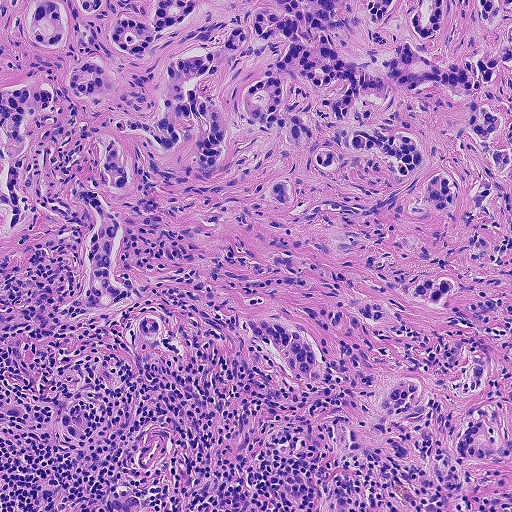
A 0.46-mm field of an H&E-stained sentinel lymph node from a breast-cancer patient (whole-slide image), shown at about 10×.
Outlines of the eight largest metastatic tumour regions, each a closed clockwise path in crop pixels (x, y), largest first: region 1: (0, 0), (511, 0), (511, 143), (509, 130), (462, 145), (457, 103), (426, 91), (388, 123), (460, 185), (452, 218), (400, 214), (414, 180), (383, 193), (309, 174), (303, 210), (270, 211), (268, 182), (303, 154), (274, 136), (243, 137), (194, 190), (158, 185), (132, 157), (134, 191), (102, 192), (122, 218), (111, 273), (133, 297), (60, 315), (93, 220), (60, 179), (84, 154), (70, 106), (23, 156), (34, 224), (4, 240); region 2: (494, 401), (511, 403), (511, 454), (487, 461), (470, 461), (455, 454), (457, 438), (472, 408); region 3: (247, 316), (296, 325), (309, 335), (319, 348), (321, 364), (314, 378), (298, 380), (284, 372), (278, 358), (251, 338), (244, 324); region 4: (432, 273), (448, 278), (459, 290), (449, 295), (438, 306), (418, 301), (404, 292), (416, 281); region 5: (403, 378), (416, 386), (414, 402), (400, 412), (385, 410), (374, 399), (384, 388); region 6: (121, 484), (133, 488), (140, 500), (140, 511), (110, 511), (106, 508), (106, 495), (115, 485); region 7: (342, 474), (350, 486), (350, 511), (328, 511), (328, 498), (331, 486); region 8: (76, 404), (81, 413), (83, 438), (72, 445), (63, 437), (60, 424), (65, 411).
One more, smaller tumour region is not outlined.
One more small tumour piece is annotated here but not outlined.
The annotated tumour makes up about 40% of the crop.